Question: 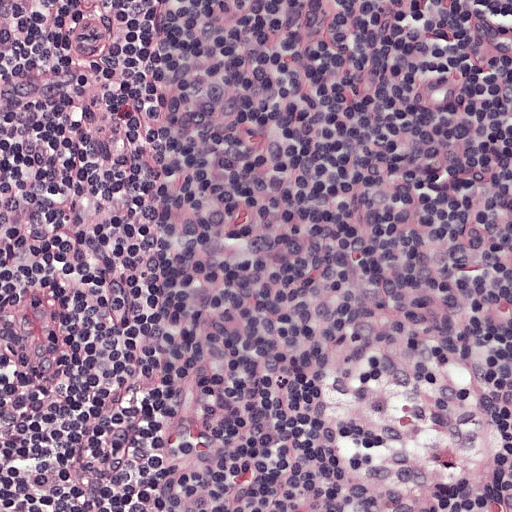
Which magnification is this H&E lymph node field most likely shown at?

Choices:
 (A) about 5×
 (B) about 20×
 (C) about 40×
 (D) about 2.5×
 (E) about 10×

Answer: (B) about 20×
A 0.25-mm field of an H&E-stained sentinel lymph node from a breast-cancer patient (whole-slide image), shown at about 20×.